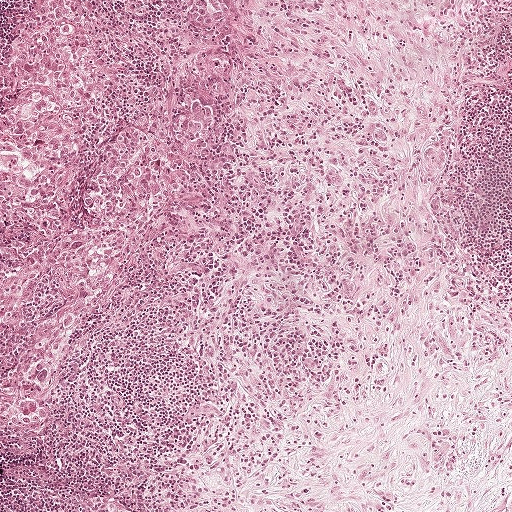
Lymph node section stained with H&E, from a whole-slide image of a breast-cancer sentinel node. Magnification about 5×, about 1 mm across the frame.
Question: Where is the metastatic tumour in this field?
Answer: Tumour region outline (a closed clockwise path, crop pixels): (27, 0), (253, 0), (250, 100), (234, 136), (185, 196), (140, 217), (50, 430), (0, 438), (0, 41).
About 25% of this field is tumour.